Question: 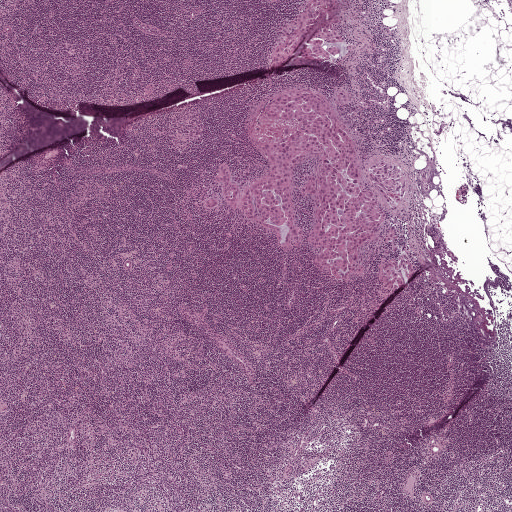
At roughly what magnification is this field shown?

Choices:
 (A) about 10×
 (B) about 5×
 (C) about 40×
 (D) about 2.5×
 (E) about 20×

Answer: (D) about 2.5×
Lymph node section stained with H&E, from a whole-slide image of a breast-cancer sentinel node. Magnification about 2.5×, about 2.0 mm across the frame.
Boundaries of three metastatic tumour regions, simplified and listed clockwise, largest first: region 1: (308, 86), (334, 102), (336, 87), (344, 86), (351, 99), (338, 116), (365, 162), (379, 158), (403, 167), (411, 188), (404, 209), (361, 248), (367, 272), (349, 284), (311, 263), (311, 203), (298, 188), (320, 167), (320, 157), (305, 157), (293, 175), (302, 246), (279, 250), (268, 227), (230, 207), (201, 206), (223, 191), (214, 178), (217, 164), (224, 161), (235, 181), (249, 188), (266, 174), (270, 168), (246, 126), (253, 104), (278, 89); region 2: (307, 0), (341, 0), (336, 18), (341, 21), (338, 30), (347, 35), (351, 45), (351, 55), (342, 61), (332, 64), (311, 60), (282, 70), (272, 70), (267, 61), (268, 50), (279, 29), (298, 12), (301, 3); region 3: (390, 226), (394, 226), (399, 231), (400, 246), (391, 258), (406, 254), (411, 258), (414, 272), (411, 287), (397, 291), (383, 289), (378, 283), (380, 261), (385, 246), (384, 239).
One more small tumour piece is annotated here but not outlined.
Tumour covers about 10% of the frame.